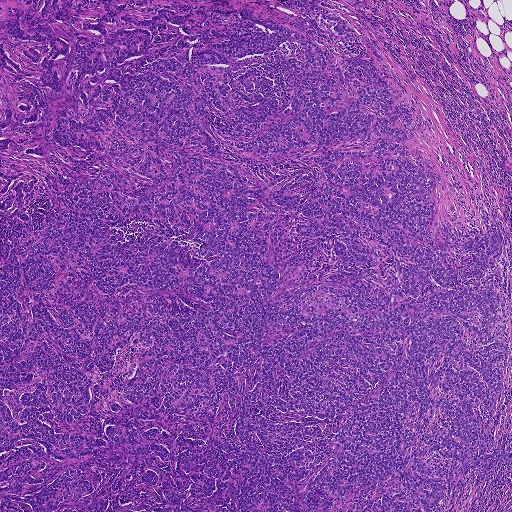
This is a crop of a whole-slide image: an H&E-stained breast-cancer sentinel lymph node section at roughly 2.5× magnification (the crop spans about 1.9 mm).
The outlined metastatic tumour's edge, as a closed clockwise path of 10 points: (0, 0), (358, 2), (460, 222), (472, 232), (486, 212), (503, 231), (511, 506), (509, 480), (481, 511), (0, 511).
The annotated tumour makes up about 90% of the crop.